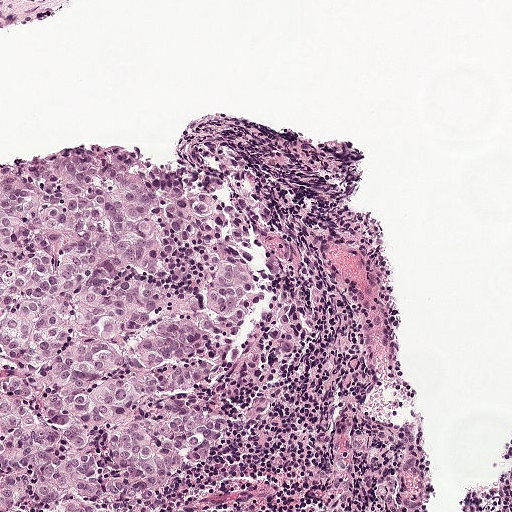
H&E-stained section of a sentinel lymph node (breast cancer), from a whole-slide image, viewed at about 10×: the field is about 0.5 mm across.
One metastatic tumour region; its boundary, reduced to 19 corners and listed clockwise: (112, 154), (219, 196), (213, 232), (172, 263), (183, 296), (204, 296), (212, 277), (238, 266), (253, 278), (256, 302), (226, 365), (174, 400), (235, 420), (224, 448), (189, 458), (166, 491), (95, 511), (0, 511), (0, 170).
Tumour covers about 25% of the frame.